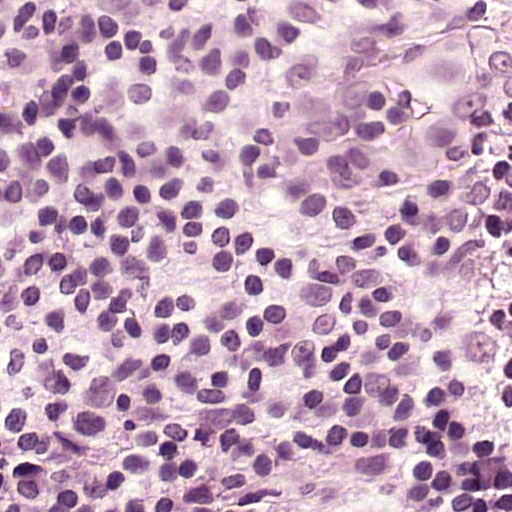
A 0.12-mm field of an H&E-stained sentinel lymph node from a breast-cancer patient (whole-slide image), shown at about 40×.
Tumour region outline (a closed clockwise path, crop pixels): (438, 18), (511, 20), (511, 134), (408, 193), (313, 195), (276, 182), (254, 141), (276, 97).
About 15% of this field is tumour.